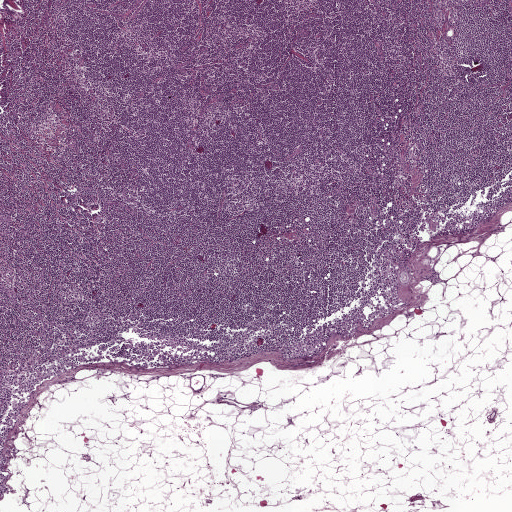
H&E-stained section of a sentinel lymph node (breast cancer), from a whole-slide image, viewed at about 2.5×: the field is about 2.0 mm across.